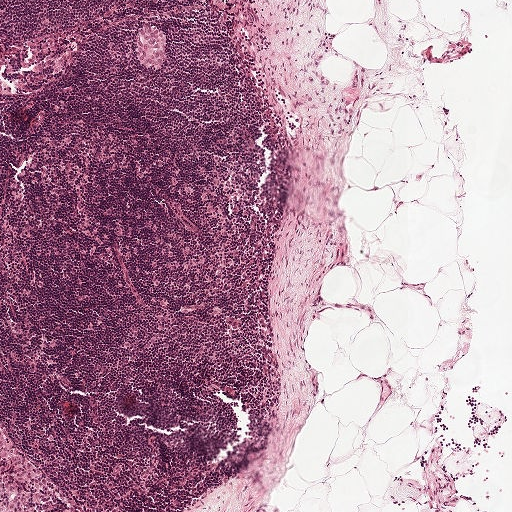
H&E-stained section of a sentinel lymph node (breast cancer), from a whole-slide image, viewed at about 5×: the field is about 1 mm across.
The outlined metastatic tumour's edge, as a closed clockwise path of 12 points: (153, 24), (160, 26), (167, 34), (167, 55), (163, 71), (156, 72), (150, 70), (138, 58), (134, 50), (134, 43), (139, 29), (145, 25).
The annotated tumour makes up under 5% of the crop.